A 0.25-mm field of an H&E-stained sentinel lymph node from a breast-cancer patient (whole-slide image), shown at about 20×.
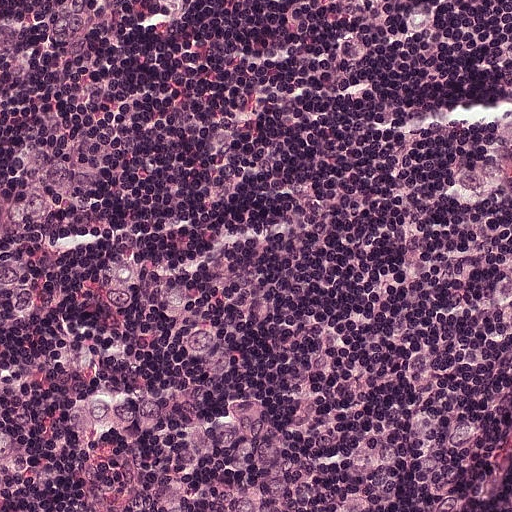
Metastatic tumour is annotated in this field.
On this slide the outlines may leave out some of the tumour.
Tumour region outline (a closed clockwise path, crop pixels): (0, 366), (206, 404), (511, 410), (511, 511), (0, 511).
About 20% of the image area is annotated as tumour.